Image:
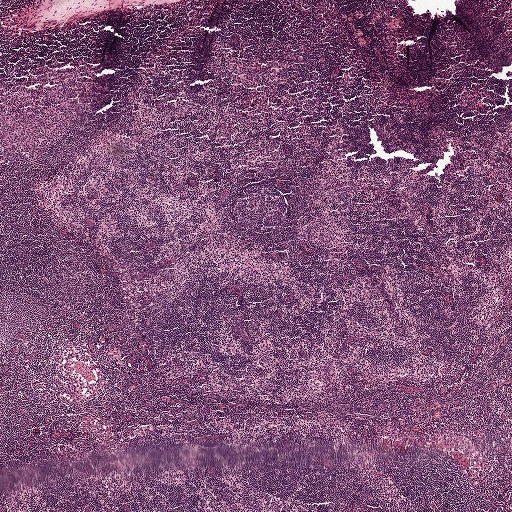
Lymph node section stained with H&E, from a whole-slide image of a breast-cancer sentinel node. Magnification about 2.5×, about 2.0 mm across the frame.
Question:
Is there metastatic carcinoma in this field?
Answer:
No, this field holds no outlined metastasis.